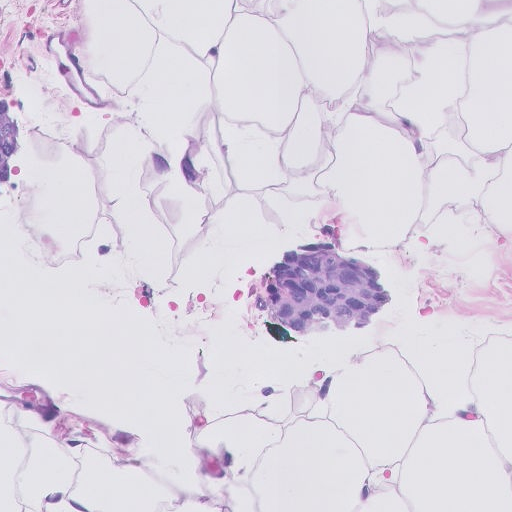
A 0.26-mm field of an H&E-stained sentinel lymph node from a breast-cancer patient (whole-slide image), shown at about 20×.
Question: Outline the metastatic carcinoma in this image, as closed paths of (x, y) pixel coordinates.
Answer: Two metastatic tumour regions, each outlined as a closed clockwise path in crop pixels (x, y), largest first: region 1: (334, 220), (388, 260), (419, 322), (283, 344), (236, 302), (282, 228); region 2: (0, 67), (43, 81), (18, 210), (0, 207).
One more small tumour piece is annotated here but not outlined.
About 5% of the image area is annotated as tumour.